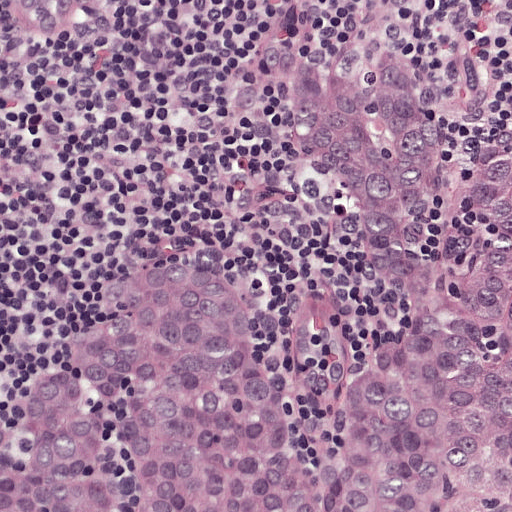
This is a crop of a whole-slide image: an H&E-stained breast-cancer sentinel lymph node section at roughly 20× magnification (the crop spans about 0.25 mm).
Boundaries of two metastatic tumour regions, simplified and listed clockwise, largest first: region 1: (287, 26), (324, 52), (416, 52), (441, 142), (480, 164), (511, 146), (511, 511), (0, 511), (0, 411), (120, 280), (164, 268), (214, 268), (248, 296), (273, 334), (290, 426), (330, 426), (372, 347), (374, 302), (251, 52); region 2: (496, 0), (511, 0), (511, 25), (495, 2).
About 55% of this field is tumour.